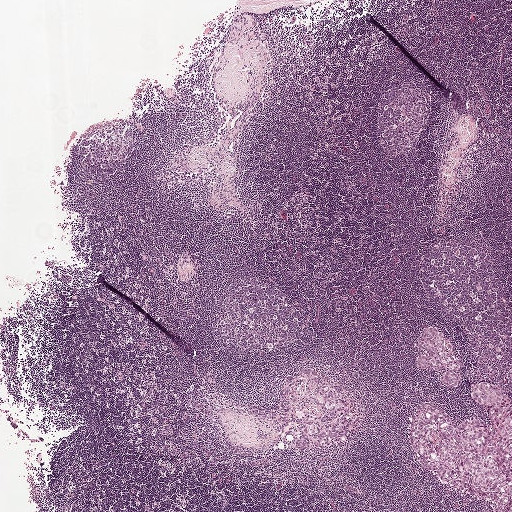
This is a crop of a whole-slide image: an H&E-stained breast-cancer sentinel lymph node section at roughly 2.5× magnification (the crop spans about 2.0 mm).
Question: Which parts of this field are metastatic tumour?
Answer: Outlines of three tumour regions, largest first (closed clockwise paths, crop pixels): region 1: (482, 381), (511, 385), (511, 511), (494, 511), (492, 507), (420, 469), (414, 457), (410, 430), (414, 411), (422, 406), (435, 406), (453, 427), (475, 417), (486, 420), (492, 429), (491, 410), (470, 397), (469, 388); region 2: (303, 369), (311, 369), (333, 385), (343, 387), (340, 394), (353, 412), (353, 422), (341, 444), (325, 450), (301, 450), (295, 444), (294, 436), (284, 431), (286, 426), (253, 415), (248, 411), (251, 406), (258, 404), (274, 414), (279, 409), (280, 390), (289, 375); region 3: (437, 328), (444, 334), (449, 353), (460, 361), (463, 382), (459, 389), (448, 388), (441, 383), (441, 378), (447, 373), (444, 367), (439, 371), (432, 370), (429, 372), (421, 371), (417, 368), (416, 357), (422, 353), (418, 346), (418, 340), (425, 330).
About 5% of this field is tumour.